Lymph node section stained with H&E, from a whole-slide image of a breast-cancer sentinel node. Magnification about 5×, about 1 mm across the frame.
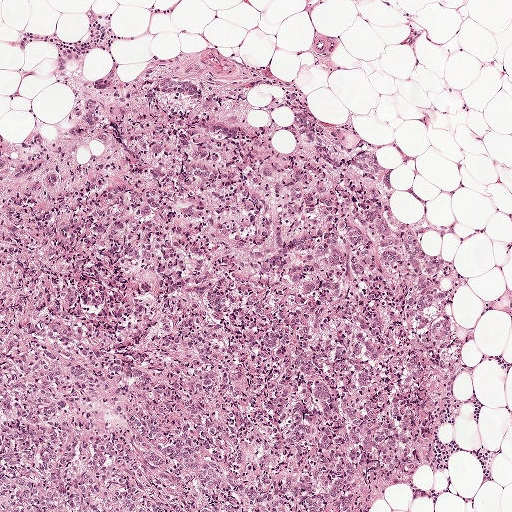
Question: Where is the metastatic tumour in this field? Give each region's outline as (x, y) pixel points.
Answer: Tumour region outline (a closed clockwise path, crop pixels): (171, 62), (214, 64), (328, 109), (460, 276), (482, 340), (490, 423), (463, 475), (422, 511), (0, 511), (0, 154), (62, 156), (109, 123), (128, 78).
About 70% of the image area is annotated as tumour.